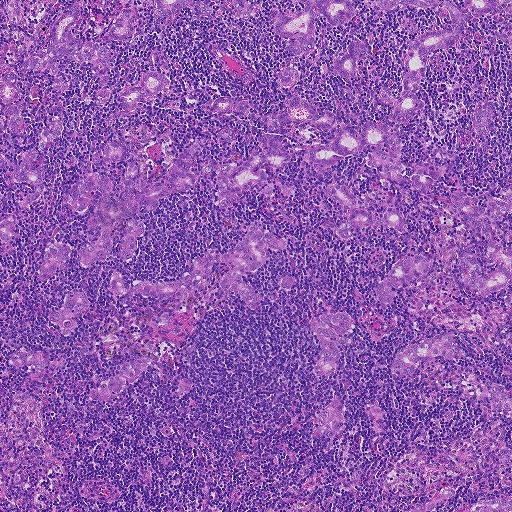
This is a crop of a whole-slide image: an H&E-stained breast-cancer sentinel lymph node section at roughly 5× magnification (the crop spans about 0.93 mm).
The eight largest tumour regions' boundaries, simplified and listed clockwise, largest first: region 1: (201, 137), (190, 172), (198, 176), (194, 184), (130, 219), (145, 226), (130, 260), (122, 255), (121, 219), (109, 252), (94, 266), (78, 261), (78, 252), (100, 235), (100, 226), (94, 233), (86, 229), (99, 192), (90, 191), (89, 208), (81, 213), (66, 203), (69, 185), (94, 172), (115, 188), (127, 160), (102, 156), (107, 141), (125, 142), (136, 173), (149, 166), (148, 180), (165, 174); region 2: (257, 221), (287, 243), (282, 251), (265, 247), (264, 266), (242, 280), (259, 290), (262, 298), (250, 310), (218, 282), (234, 263), (216, 264), (186, 300), (111, 293), (110, 275), (118, 270), (124, 288), (142, 280), (169, 283), (186, 276), (195, 260), (211, 249), (235, 250); region 3: (377, 122), (400, 127), (401, 156), (407, 166), (424, 161), (450, 172), (424, 193), (414, 189), (409, 168), (401, 183), (396, 185), (377, 169), (365, 166), (374, 148), (363, 148), (314, 172), (309, 155), (312, 149), (334, 139), (339, 128), (351, 126), (359, 133), (365, 123); region 4: (374, 0), (443, 0), (462, 9), (463, 2), (496, 0), (496, 6), (485, 13), (463, 10), (464, 25), (458, 38), (453, 44), (426, 55), (426, 72), (414, 94), (417, 100), (424, 103), (422, 111), (403, 125), (390, 120), (388, 113), (392, 107), (381, 99), (381, 92), (394, 97), (400, 95), (404, 88), (402, 67), (413, 40), (424, 32), (446, 27), (450, 20), (432, 8), (397, 3), (392, 8), (385, 10), (378, 7); region 5: (511, 183), (511, 208), (503, 215), (498, 226), (501, 231), (499, 243), (501, 249), (507, 251), (511, 245), (511, 283), (497, 292), (480, 295), (465, 285), (461, 273), (462, 255), (467, 252), (473, 255), (482, 277), (488, 278), (500, 259), (489, 264), (485, 259), (488, 242), (485, 236), (475, 230), (452, 205), (452, 193), (456, 189), (463, 188), (473, 206), (478, 208), (484, 207), (492, 198), (503, 193); region 6: (77, 6), (80, 10), (80, 18), (76, 25), (70, 29), (73, 36), (104, 46), (110, 50), (112, 58), (106, 72), (111, 94), (107, 101), (100, 103), (93, 100), (94, 92), (99, 83), (99, 75), (94, 75), (90, 60), (82, 63), (74, 62), (70, 56), (54, 62), (60, 68), (59, 75), (70, 84), (66, 90), (59, 93), (51, 90), (51, 83), (54, 76), (44, 68), (35, 71), (27, 66), (28, 58), (39, 49), (47, 47), (51, 40), (52, 25), (63, 14); region 7: (261, 131), (279, 134), (283, 151), (290, 156), (287, 162), (281, 168), (271, 168), (262, 164), (259, 167), (266, 174), (275, 190), (269, 198), (257, 183), (249, 186), (229, 206), (220, 210), (216, 192), (218, 183), (218, 164), (248, 158), (254, 151), (264, 151), (260, 141); region 8: (288, 0), (349, 0), (355, 10), (355, 17), (337, 26), (330, 25), (320, 14), (315, 18), (313, 26), (316, 47), (303, 53), (289, 54), (286, 48), (291, 44), (288, 38), (281, 36), (276, 31), (275, 24), (277, 18), (276, 10), (290, 15), (304, 10), (304, 3).
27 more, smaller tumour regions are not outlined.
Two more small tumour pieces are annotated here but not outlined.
About 20% of the image area is annotated as tumour.